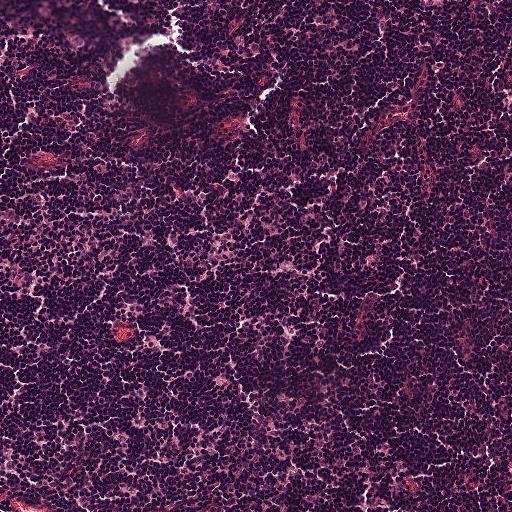
A 0.5-mm field of an H&E-stained sentinel lymph node from a breast-cancer patient (whole-slide image), shown at about 10×.
Question: Is there metastatic carcinoma in this field?
Answer: No: no metastatic tumour is outlined anywhere in this field.